H&E-stained section of a sentinel lymph node (breast cancer), from a whole-slide image, viewed at about 20×: the field is about 0.23 mm across.
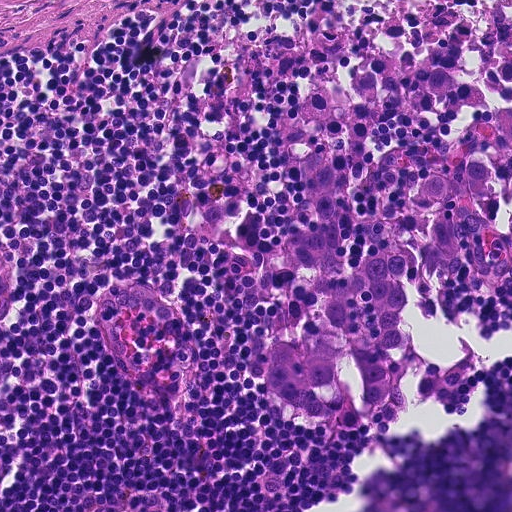
Metastatic tumour outline, simplified to 22 points and listed clockwise in crop pixels (x, y): (511, 63), (511, 280), (401, 288), (424, 357), (473, 353), (451, 407), (402, 403), (357, 428), (284, 406), (262, 362), (283, 316), (272, 269), (308, 200), (296, 152), (320, 150), (336, 170), (350, 270), (367, 231), (408, 202), (454, 136), (458, 111), (420, 79).
The annotated tumour makes up about 20% of the crop.